Question: 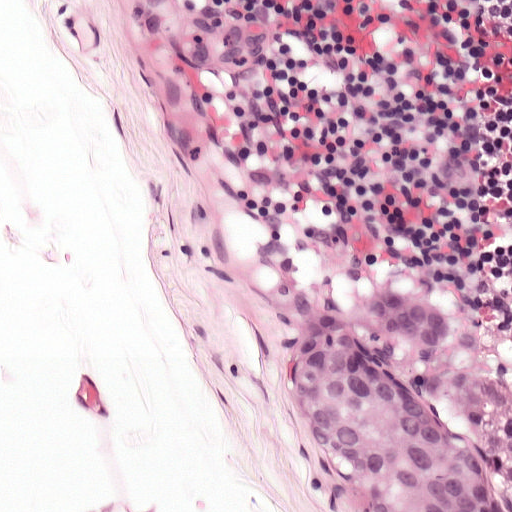
H&E-stained section of a sentinel lymph node (breast cancer), from a whole-slide image, viewed at about 20×: the field is about 0.25 mm across.
About how much of this crop is taken up by metastatic carcinoma?

Choices:
 (A) about 5% or less
 (B) about 50% or more
 (C) about 10% to 20%
 (D) none: no tumour is outlined
 (E) about 25% to 45%

Answer: (C) about 10% to 20%
About 15% of the field is tumour.
Tumour region outline (a closed clockwise path, crop pixels): (352, 282), (402, 286), (511, 361), (511, 511), (480, 490), (484, 511), (323, 511), (283, 419), (284, 367), (304, 321).